This is a crop of a whole-slide image: an H&E-stained breast-cancer sentinel lymph node section at roughly 20× magnification (the crop spans about 0.25 mm).
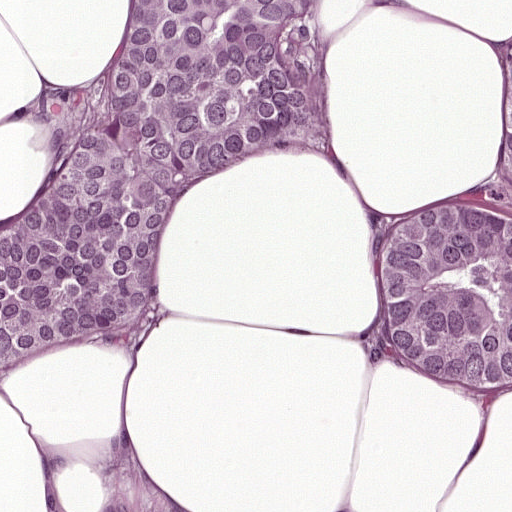
Three metastatic tumour regions, each outlined as a closed clockwise path in crop pixels (x, y), largest first: region 1: (124, 0), (322, 0), (315, 8), (332, 58), (313, 160), (295, 142), (262, 148), (171, 188), (154, 313), (54, 346), (0, 380), (0, 237), (39, 191), (42, 144), (66, 99), (112, 85); region 2: (511, 67), (508, 390), (390, 367), (348, 309), (406, 226), (479, 164), (497, 124); region 3: (120, 502), (176, 503), (199, 511), (114, 511).
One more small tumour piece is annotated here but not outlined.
About 35% of this field is tumour.